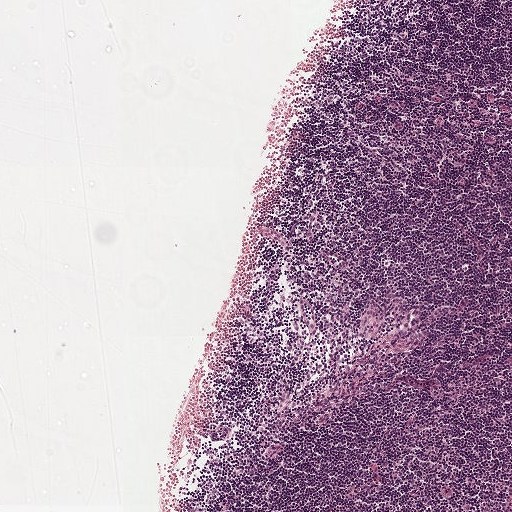
H&E-stained section of a sentinel lymph node (breast cancer), from a whole-slide image, viewed at about 5×: the field is about 1 mm across.